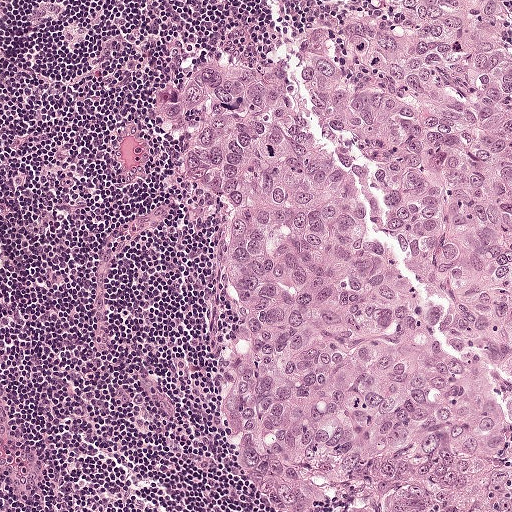
This is a crop of a whole-slide image: an H&E-stained breast-cancer sentinel lymph node section at roughly 10× magnification (the crop spans about 0.5 mm).
Question: Is there metastatic carcinoma in this field?
Answer: Yes.
One metastatic tumour region; its boundary, reduced to 13 corners and listed clockwise: (347, 0), (511, 0), (511, 511), (350, 511), (354, 498), (336, 511), (251, 508), (228, 473), (216, 414), (221, 236), (148, 118), (163, 90), (370, 27).
Tumour covers about 55% of the frame.